Image:
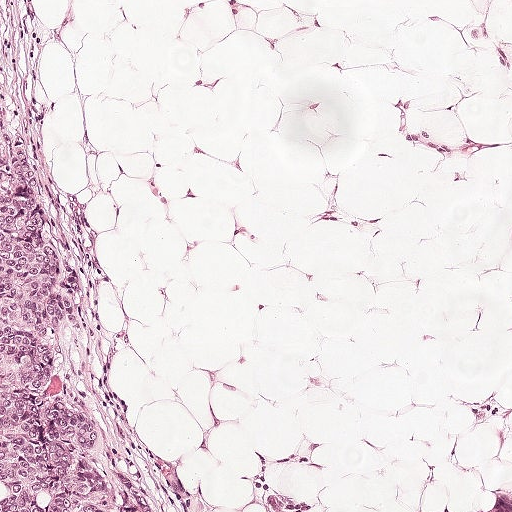
A 0.5-mm field of an H&E-stained sentinel lymph node from a breast-cancer patient (whole-slide image), shown at about 10×.
Question:
Is there metastatic carcinoma in this field?
Answer:
Yes.
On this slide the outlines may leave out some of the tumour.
Outlines of two tumour regions, largest first (closed clockwise paths, crop pixels): region 1: (0, 0), (69, 0), (98, 170), (167, 410), (231, 506), (0, 511); region 2: (511, 402), (511, 511), (468, 511), (493, 458), (504, 410).
The annotated tumour makes up about 25% of the crop.

Image:
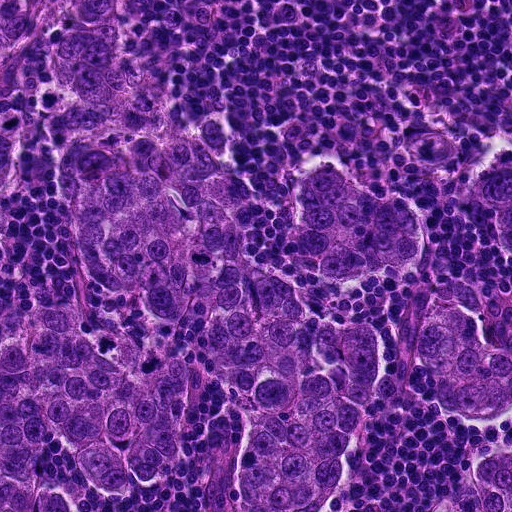
Lymph node section stained with H&E, from a whole-slide image of a breast-cancer sentinel node. Magnification about 20×, about 0.23 mm across the frame.
Question:
Is there metastatic carcinoma in this field?
Answer:
Yes.
Three metastatic tumour regions, each outlined as a closed clockwise path in crop pixels (x, y), largest first: region 1: (0, 0), (122, 0), (121, 37), (166, 114), (188, 134), (211, 114), (232, 135), (266, 272), (284, 260), (306, 172), (331, 158), (376, 194), (406, 196), (418, 253), (282, 278), (324, 320), (379, 324), (383, 347), (454, 300), (511, 352), (511, 511), (444, 511), (494, 438), (486, 420), (428, 404), (394, 344), (330, 508), (244, 511), (232, 454), (243, 396), (198, 348), (206, 298), (154, 321), (98, 287), (40, 86), (0, 187); region 2: (74, 291), (98, 345), (121, 362), (148, 368), (176, 358), (191, 382), (180, 442), (144, 488), (115, 495), (86, 488), (52, 434), (42, 462), (83, 511), (0, 511), (0, 298), (48, 306); region 3: (511, 155), (511, 254), (495, 242), (488, 214), (477, 187), (490, 158).
The annotated tumour makes up about 50% of the crop.

Image:
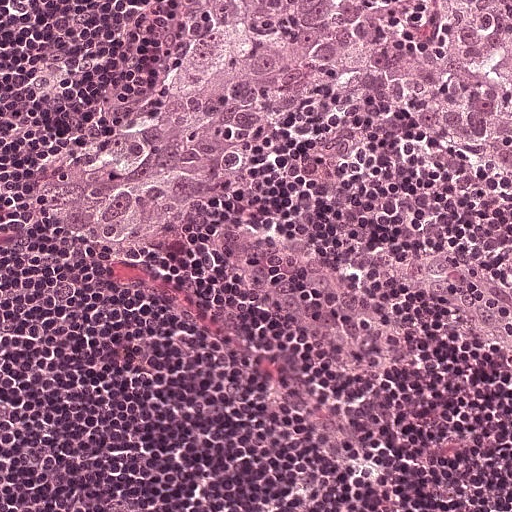
H&E-stained section of a sentinel lymph node (breast cancer), from a whole-slide image, viewed at about 20×: the field is about 0.25 mm across.
Question:
Is there metastatic carcinoma in this field?
Answer:
Yes.
Tumour region outline (a closed clockwise path, crop pixels): (511, 0), (511, 166), (456, 160), (370, 86), (343, 75), (300, 104), (205, 225), (154, 255), (110, 252), (40, 212), (34, 180), (44, 166), (156, 90), (210, 3).
About 25% of the image area is annotated as tumour.

Image:
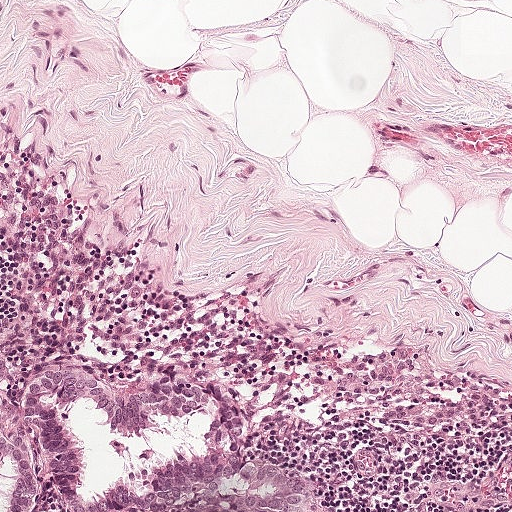
A 0.5-mm field of an H&E-stained sentinel lymph node from a breast-cancer patient (whole-slide image), shown at about 10×.
Question:
Is there metastatic carcinoma in this field?
Answer:
Yes.
Tumour region outline (a closed clockwise path, crop pixels): (0, 360), (36, 376), (83, 367), (130, 397), (164, 374), (224, 377), (252, 406), (252, 455), (310, 475), (319, 490), (319, 511), (0, 511).
About 15% of the image area is annotated as tumour.